Question: 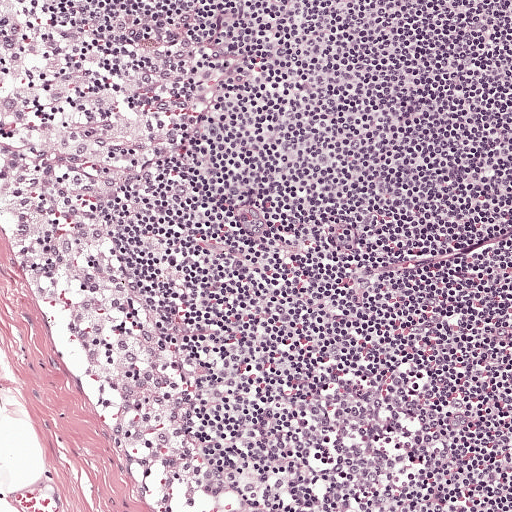
About what magnification does this crop show?

Choices:
 (A) about 2.5×
 (B) about 10×
 (C) about 20×
 (D) about 40×
 (E) about 5×

Answer: (B) about 10×
Lymph node section stained with H&E, from a whole-slide image of a breast-cancer sentinel node. Magnification about 10×, about 0.5 mm across the frame.